This is a crop of a whole-slide image: an H&E-stained breast-cancer sentinel lymph node section at roughly 5× magnification (the crop spans about 1 mm).
Question: 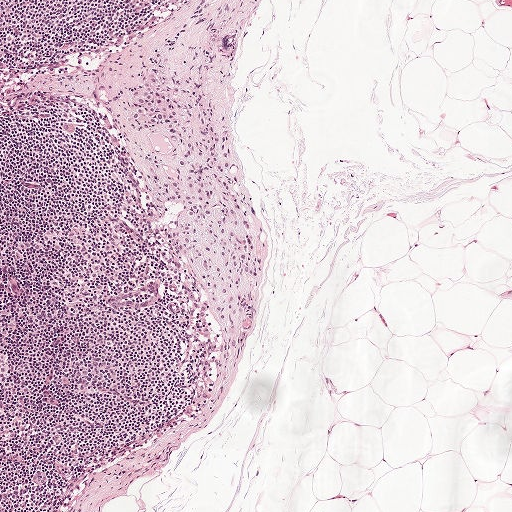
About how much of this crop is taken up by metastatic carcinoma?

Choices:
 (A) about 50% or more
 (B) about 25% to 45%
 (C) about 10% to 20%
 (D) about 5% or less
 (E) none: no tumour is outlined

Answer: (D) about 5% or less
About 5% of the field is tumour.
One metastatic tumour region; its boundary, reduced to 23 corners and listed clockwise: (147, 74), (172, 84), (190, 111), (225, 123), (229, 169), (246, 190), (261, 263), (254, 280), (239, 280), (241, 306), (228, 353), (213, 317), (196, 317), (197, 306), (210, 299), (209, 283), (181, 245), (182, 208), (165, 184), (175, 170), (175, 147), (126, 122), (131, 92).